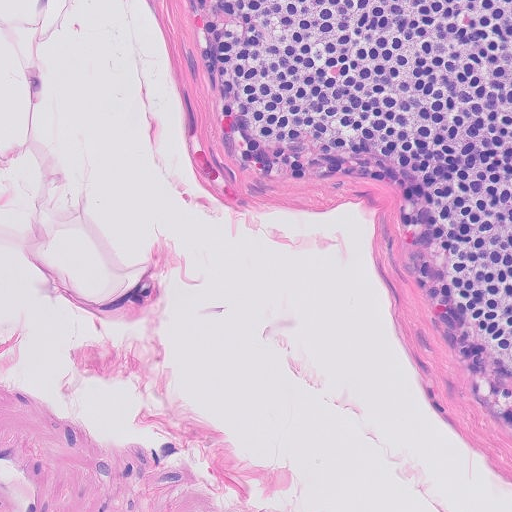
Lymph node section stained with H&E, from a whole-slide image of a breast-cancer sentinel node. Magnification about 20×, about 0.26 mm across the frame.